This is a crop of a whole-slide image: an H&E-stained breast-cancer sentinel lymph node section at roughly 10× magnification (the crop spans about 0.5 mm).
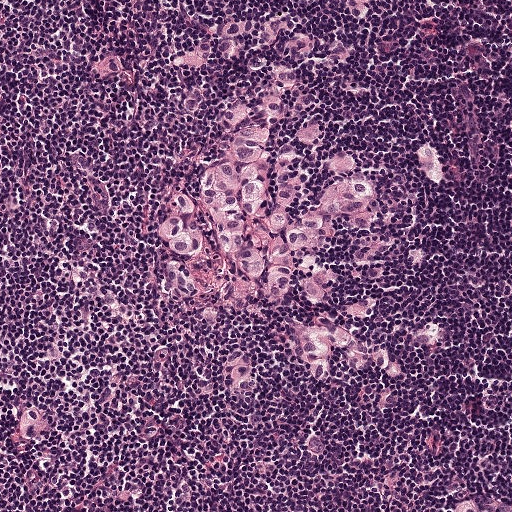
The outlined metastatic tumour's edge, as a closed clockwise path of 24 points: (262, 94), (282, 154), (299, 158), (315, 194), (325, 196), (348, 166), (364, 177), (364, 226), (328, 222), (323, 246), (340, 304), (382, 348), (372, 372), (352, 372), (335, 352), (322, 378), (306, 375), (287, 353), (283, 309), (223, 294), (215, 268), (158, 243), (154, 217), (177, 176).
The annotated tumour makes up about 10% of the crop.